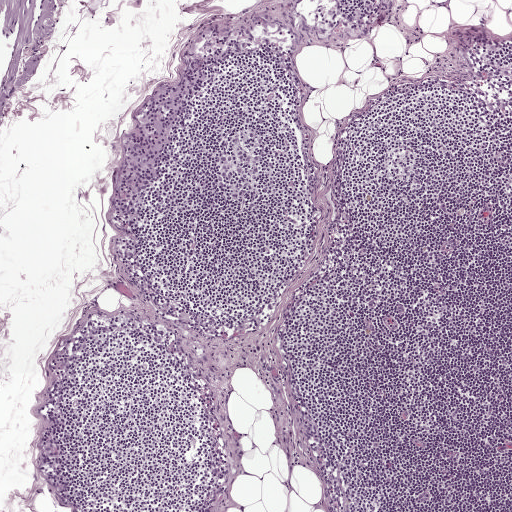
A 1-mm field of an H&E-stained sentinel lymph node from a breast-cancer patient (whole-slide image), shown at about 5×.